Question: 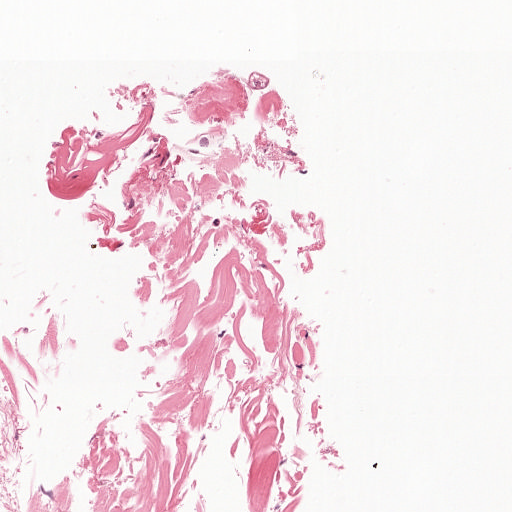
About what magnification does this crop show?

Choices:
 (A) about 10×
 (B) about 20×
 (C) about 40×
 (D) about 5×
 (E) about 2.5×

Answer: (A) about 10×
H&E-stained section of a sentinel lymph node (breast cancer), from a whole-slide image, viewed at about 10×: the field is about 0.5 mm across.
The outlined metastatic tumour's edge, as a closed clockwise path of 9 points: (204, 133), (222, 134), (223, 137), (219, 148), (211, 149), (194, 145), (182, 146), (186, 140), (198, 134).
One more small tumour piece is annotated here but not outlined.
Tumour covers under 5% of the frame.